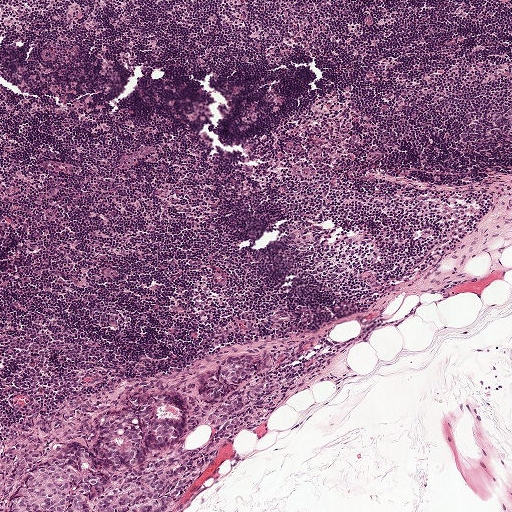
A 1-mm field of an H&E-stained sentinel lymph node from a breast-cancer patient (whole-slide image), shown at about 5×.
Metastatic tumour outline, simplified to 21 points and listed clockwise in crop pixels (x, y): (229, 357), (259, 358), (265, 378), (239, 408), (239, 424), (222, 432), (208, 418), (183, 439), (192, 452), (212, 440), (216, 446), (165, 510), (0, 511), (0, 449), (71, 402), (109, 405), (142, 382), (166, 386), (188, 414), (202, 401), (201, 376).
About 10% of the image area is annotated as tumour.